A 0.93-mm field of an H&E-stained sentinel lymph node from a breast-cancer patient (whole-slide image), shown at about 5×.
Question: 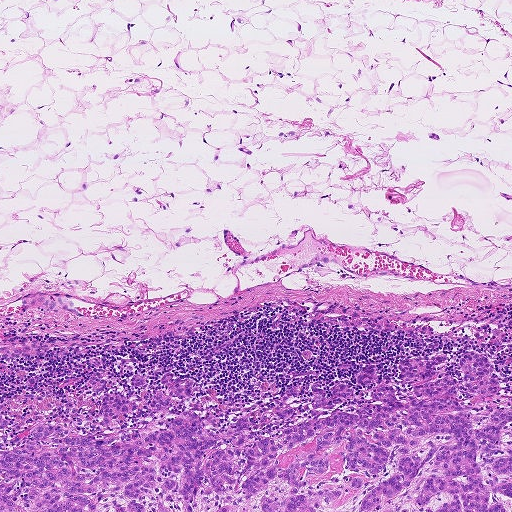
Estimate the proportion of this field that is metastatic tumour.

Choices:
 (A) about 5% or less
 (B) about 25% to 45%
 (C) none: no tumour is outlined
 (D) about 10% to 20%
 (E) about 50% or more

Answer: (B) about 25% to 45%
About 25% of the field is tumour.
Boundaries of three metastatic tumour regions, simplified and listed clockwise, largest first: region 1: (470, 350), (499, 384), (474, 426), (511, 409), (511, 511), (0, 511), (0, 435), (47, 423), (132, 438), (202, 400), (195, 413), (220, 427), (294, 383), (290, 423), (317, 380), (326, 398), (343, 384), (379, 404), (364, 366), (412, 391), (400, 360), (450, 352), (464, 398); region 2: (92, 369), (100, 372), (102, 380), (112, 382), (108, 390), (122, 394), (130, 391), (129, 382), (134, 374), (142, 374), (151, 390), (168, 394), (160, 377), (168, 372), (201, 384), (191, 398), (139, 419), (135, 413), (121, 415), (108, 424), (96, 415), (96, 392), (84, 382); region 3: (32, 293), (64, 296), (72, 300), (74, 307), (79, 313), (85, 315), (63, 309), (55, 311), (24, 307), (21, 300).